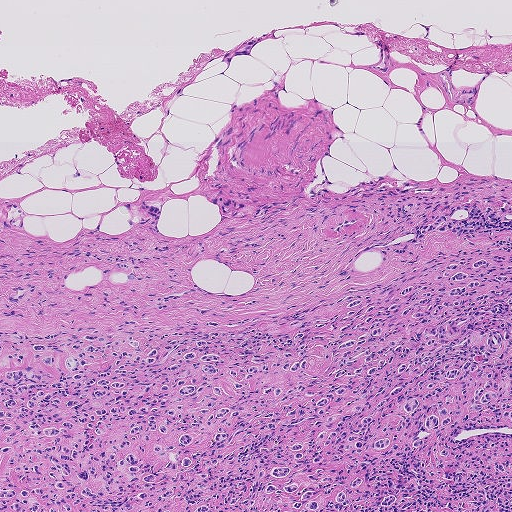
A 0.93-mm field of an H&E-stained sentinel lymph node from a breast-cancer patient (whole-slide image), shown at about 5×.
Question: Outline the metastatic carcinoma in this image, as closed paths of (x, y) pixel coordinates.
Answer: The outlined metastatic tumour's edge, as a closed clockwise path of 7 points: (506, 244), (511, 511), (0, 511), (0, 330), (132, 319), (174, 330), (289, 310).
Tumour covers about 40% of the frame.